H&E-stained section of a sentinel lymph node (breast cancer), from a whole-slide image, viewed at about 20×: the field is about 0.23 mm across.
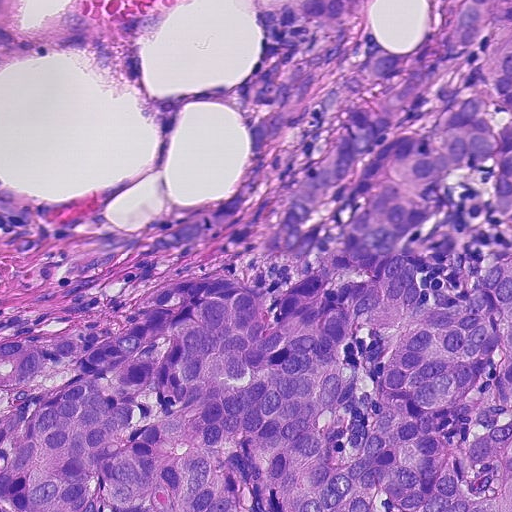
Metastatic tumour outline, simplified to 21 points and listed clockwise in crop pixels (x, y): (254, 0), (511, 0), (511, 511), (0, 511), (0, 336), (76, 341), (164, 283), (301, 278), (320, 268), (253, 263), (258, 229), (326, 151), (342, 107), (280, 137), (232, 220), (138, 252), (160, 226), (222, 192), (240, 162), (237, 95), (258, 31).
About 70% of this field is tumour.